Image:
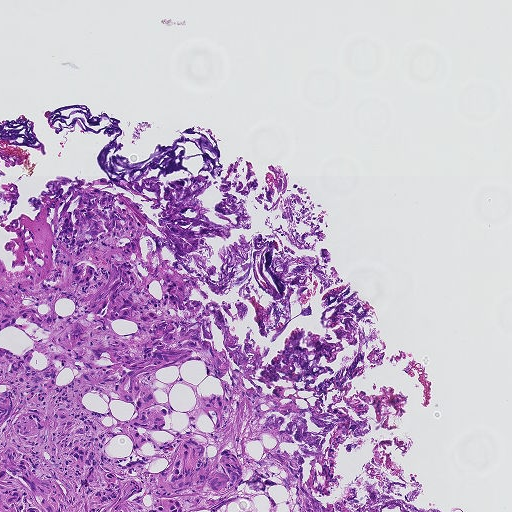
H&E-stained section of a sentinel lymph node (breast cancer), from a whole-slide image, viewed at about 5×: the field is about 0.93 mm across.
Question:
Is there metastatic carcinoma in this field?
Answer:
Yes.
The outlined metastatic tumour's edge, as a closed clockwise path of 24 points: (80, 182), (140, 212), (145, 286), (158, 264), (179, 278), (229, 363), (225, 412), (199, 403), (222, 395), (199, 361), (159, 369), (165, 427), (140, 448), (155, 457), (142, 471), (189, 436), (209, 462), (232, 449), (278, 482), (200, 511), (0, 511), (0, 281), (50, 273), (54, 208).
About 20% of this field is tumour.